Lymph node section stained with H&E, from a whole-slide image of a breast-cancer sentinel node. Magnification about 5×, about 1 mm across the frame.
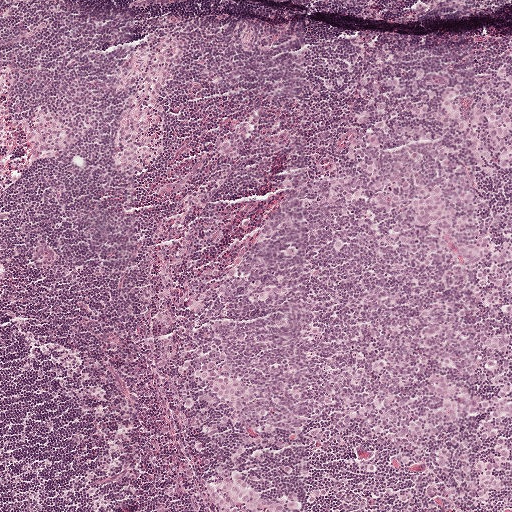
Metastatic tumour is annotated in this field.
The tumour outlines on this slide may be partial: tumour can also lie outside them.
The outlined metastatic tumour's edge, as a closed clockwise path of 12 points: (511, 65), (511, 511), (216, 511), (180, 416), (176, 339), (199, 287), (248, 256), (290, 201), (352, 165), (360, 86), (392, 74), (454, 82).
The annotated tumour makes up about 45% of the crop.